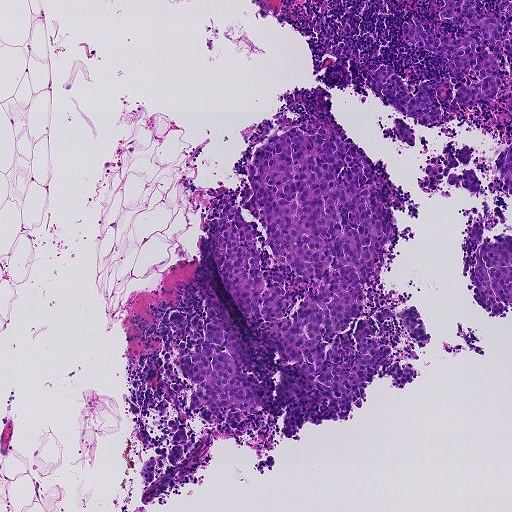
H&E-stained section of a sentinel lymph node (breast cancer), from a whole-slide image, viewed at about 5×: the field is about 0.93 mm across.
Question: Where is the metastatic tumour in this field?
Answer: Four metastatic tumour regions, each outlined as a closed clockwise path in crop pixels (x, y), largest first: region 1: (290, 125), (330, 128), (372, 159), (393, 229), (365, 281), (361, 317), (413, 303), (426, 345), (387, 319), (374, 338), (417, 374), (392, 390), (383, 373), (373, 376), (350, 418), (284, 440), (284, 410), (227, 430), (192, 415), (195, 450), (144, 485), (144, 464), (173, 439), (168, 418), (186, 410), (193, 390), (169, 311), (207, 320), (196, 268), (225, 201), (254, 228), (263, 280), (271, 273), (261, 224), (240, 203), (249, 162); region 2: (444, 0), (511, 0), (511, 112), (506, 86), (491, 101), (434, 128), (404, 115), (416, 136), (414, 146), (406, 145), (393, 128), (394, 118), (401, 114), (378, 100), (367, 82), (377, 64), (391, 65), (415, 86), (448, 76), (440, 57), (408, 46), (401, 38), (404, 18), (415, 15), (427, 32), (447, 40), (477, 27), (467, 24), (461, 16), (442, 22), (435, 13); region 3: (473, 220), (482, 226), (482, 236), (492, 240), (500, 233), (510, 233), (511, 236), (511, 308), (501, 301), (507, 310), (500, 317), (489, 314), (475, 296), (472, 285), (475, 263), (470, 272), (461, 278), (468, 229); region 4: (511, 135), (511, 196), (504, 189), (496, 170), (485, 171), (465, 166), (455, 167), (447, 174), (452, 172), (462, 174), (462, 170), (471, 168), (482, 184), (484, 194), (474, 197), (458, 184), (457, 186), (446, 186), (446, 176), (442, 175), (440, 189), (431, 195), (422, 190), (416, 182), (425, 175), (422, 169), (426, 160), (436, 156), (446, 155), (469, 144), (472, 154), (472, 164), (476, 154), (483, 162), (493, 161).
About 25% of this field is tumour.